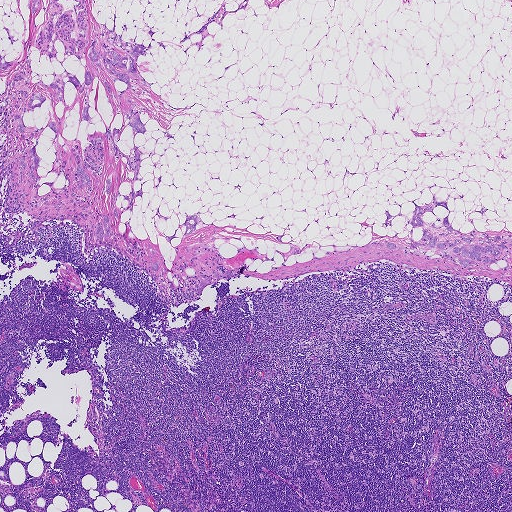
This is a crop of a whole-slide image: an H&E-stained breast-cancer sentinel lymph node section at roughly 2.5× magnification (the crop spans about 1.9 mm).
The eight largest tumour regions' boundaries, simplified and listed clockwise, largest first: region 1: (27, 0), (45, 6), (48, 0), (86, 0), (88, 49), (95, 40), (108, 58), (111, 49), (126, 56), (114, 32), (146, 48), (136, 69), (150, 86), (130, 78), (128, 94), (142, 107), (144, 134), (134, 137), (128, 127), (127, 86), (118, 80), (121, 99), (111, 98), (95, 77), (89, 124), (78, 120), (84, 93), (68, 82), (64, 101), (37, 85), (52, 82), (54, 70), (63, 72), (32, 46); region 2: (20, 72), (30, 89), (25, 104), (36, 91), (46, 98), (40, 107), (23, 115), (25, 125), (41, 128), (54, 120), (62, 138), (80, 146), (83, 159), (88, 134), (103, 136), (103, 169), (111, 178), (107, 199), (104, 178), (87, 169), (93, 191), (78, 191), (72, 152), (48, 127), (35, 147), (40, 158), (37, 168), (30, 157), (32, 183), (27, 167), (18, 169), (12, 183), (9, 173), (26, 144), (20, 139), (21, 132), (14, 127), (0, 133), (0, 93), (9, 76); region 3: (424, 229), (426, 234), (438, 237), (437, 244), (445, 240), (453, 243), (458, 239), (461, 242), (455, 244), (460, 247), (467, 242), (461, 238), (465, 235), (473, 239), (472, 244), (500, 243), (509, 248), (500, 250), (496, 255), (481, 253), (481, 255), (494, 256), (495, 262), (475, 261), (473, 263), (477, 265), (472, 267), (462, 266), (457, 258), (471, 259), (453, 253), (453, 247), (441, 250), (425, 243), (412, 248), (410, 238), (419, 240); region 4: (433, 194), (438, 201), (446, 199), (447, 194), (455, 197), (460, 194), (464, 195), (463, 200), (457, 198), (454, 201), (453, 198), (449, 197), (447, 203), (450, 211), (449, 213), (442, 206), (435, 207), (433, 210), (439, 218), (448, 214), (448, 220), (452, 227), (462, 233), (453, 232), (446, 235), (437, 235), (447, 232), (444, 226), (437, 229), (431, 227), (431, 223), (436, 218), (431, 212), (425, 213), (424, 211), (426, 205), (432, 206), (432, 208), (435, 205), (431, 200); region 5: (159, 207), (159, 211), (160, 214), (169, 218), (166, 222), (163, 219), (162, 218), (157, 221), (156, 225), (157, 228), (160, 232), (166, 236), (169, 236), (174, 234), (174, 230), (177, 228), (178, 224), (181, 225), (184, 222), (187, 215), (190, 215), (197, 214), (201, 220), (202, 227), (187, 235), (182, 236), (186, 227), (184, 226), (179, 228), (175, 235), (178, 237), (171, 240), (171, 243), (156, 230), (153, 224), (153, 219), (150, 218), (155, 214), (156, 210), (155, 209); region 6: (114, 208), (116, 208), (118, 215), (117, 218), (112, 216), (109, 217), (111, 230), (110, 237), (104, 236), (99, 239), (96, 237), (96, 224), (104, 215), (107, 217), (112, 214); region 7: (228, 270), (231, 271), (233, 275), (231, 278), (227, 278), (224, 276), (220, 276), (217, 278), (213, 278), (209, 284), (206, 286), (203, 288), (201, 293), (198, 293), (198, 290), (203, 280), (206, 278), (210, 277), (213, 275), (214, 271), (218, 272), (221, 273); region 8: (417, 206), (421, 206), (423, 208), (423, 212), (421, 215), (421, 219), (423, 221), (423, 225), (419, 225), (412, 225), (410, 223), (413, 216), (414, 208).
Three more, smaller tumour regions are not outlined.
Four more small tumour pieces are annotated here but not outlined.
Tumour covers about 5% of the frame.